Image:
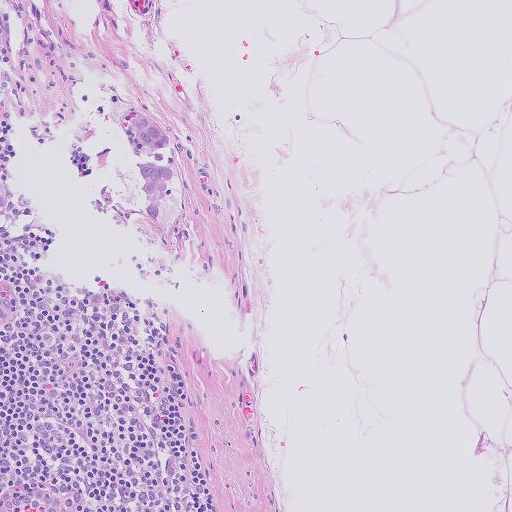
This is a crop of a whole-slide image: an H&E-stained breast-cancer sentinel lymph node section at roughly 10× magnification (the crop spans about 0.51 mm).
Question:
Which parts of this field are metastatic tumour? Answer with the outline of each region, in pixels.
Answer:
Outlines of two tumour regions, largest first (closed clockwise paths, crop pixels): region 1: (141, 164), (168, 166), (173, 169), (172, 176), (167, 181), (164, 195), (160, 200), (160, 214), (158, 220), (151, 218), (147, 211), (145, 197), (142, 191), (142, 177), (138, 171); region 2: (136, 111), (142, 114), (160, 129), (170, 143), (163, 152), (163, 160), (156, 162), (152, 152), (144, 151), (130, 127), (127, 121), (128, 114).
The annotated tumour makes up under 5% of the crop.